Image:
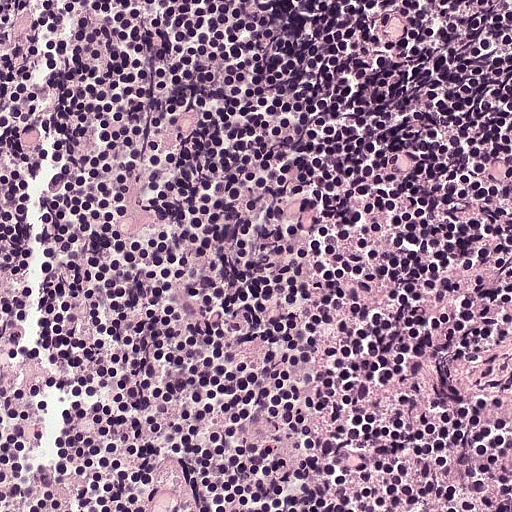
This is a crop of a whole-slide image: an H&E-stained breast-cancer sentinel lymph node section at roughly 20× magnification (the crop spans about 0.25 mm).
Question:
Does this lymph node field contain metastatic tumour?
Answer:
No: no metastatic tumour is outlined anywhere in this field.